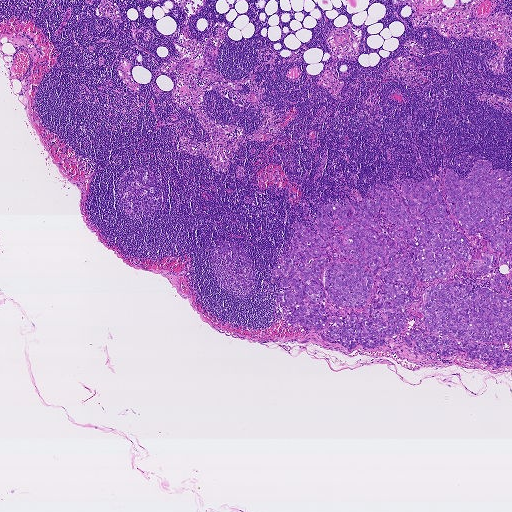
This is a crop of a whole-slide image: an H&E-stained breast-cancer sentinel lymph node section at roughly 2.5× magnification (the crop spans about 1.9 mm).
Question: Trace the edge of each tumour region in this crop, as (x, y) pixel points.
Answer: Metastatic tumour outline, simplified to 21 points and listed clockwise in crop pixels (x, y): (481, 159), (511, 172), (511, 342), (490, 343), (511, 349), (511, 366), (415, 356), (393, 337), (349, 351), (286, 322), (273, 296), (290, 287), (272, 274), (293, 224), (316, 234), (322, 203), (374, 204), (375, 184), (400, 195), (405, 179), (464, 178).
About 15% of the image area is annotated as tumour.